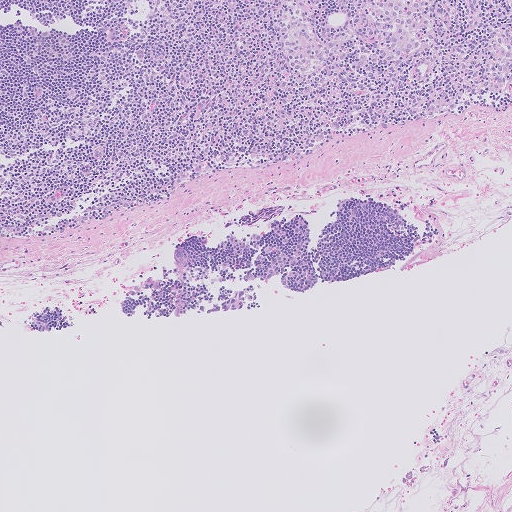
This is a crop of a whole-slide image: an H&E-stained breast-cancer sentinel lymph node section at roughly 5× magnification (the crop spans about 1.0 mm).
Outlines of two tumour regions, largest first (closed clockwise paths, crop pixels): region 1: (293, 202), (292, 210), (260, 228), (235, 230), (220, 226), (228, 217), (262, 205); region 2: (239, 289), (259, 289), (259, 300), (249, 302), (235, 313), (211, 315), (193, 313), (199, 304), (206, 305).
The annotated tumour makes up under 5% of the crop.